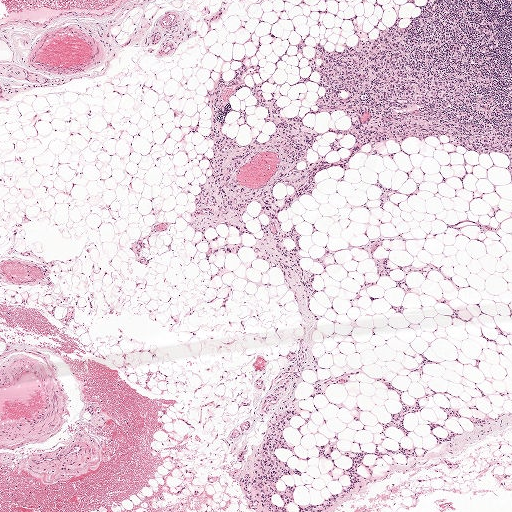
H&E-stained section of a sentinel lymph node (breast cancer), from a whole-slide image, viewed at about 2.5×: the field is about 2.0 mm across.
Outlines of the eight largest metastatic tumour regions, each a closed clockwise path in crop pixels (x, y), largest first: region 1: (374, 0), (384, 8), (383, 26), (419, 14), (406, 0), (473, 0), (499, 28), (511, 182), (506, 156), (445, 134), (355, 153), (339, 182), (319, 165), (279, 215), (319, 230), (302, 302), (246, 247), (204, 257), (186, 218), (210, 170), (189, 132), (251, 57), (220, 126), (266, 140), (250, 87), (274, 80), (264, 97), (318, 130), (302, 168), (348, 119), (290, 85), (299, 76), (318, 78), (299, 39), (353, 45), (354, 13), (373, 37); region 2: (283, 410), (298, 410), (306, 416), (309, 414), (309, 420), (298, 431), (294, 428), (300, 425), (302, 419), (294, 415), (289, 416), (293, 426), (278, 428), (293, 445), (294, 452), (309, 456), (309, 460), (290, 456), (290, 450), (286, 447), (274, 450), (278, 458), (285, 460), (287, 465), (301, 473), (283, 474), (276, 482), (278, 489), (295, 483), (293, 500), (286, 506), (291, 511), (261, 511), (240, 487), (240, 478), (254, 461), (272, 418); region 3: (335, 438), (339, 447), (345, 451), (364, 452), (376, 445), (379, 452), (394, 448), (398, 441), (402, 448), (415, 448), (415, 454), (411, 458), (399, 452), (378, 457), (363, 455), (368, 467), (358, 462), (357, 472), (362, 477), (325, 511), (299, 511), (299, 509), (309, 502), (319, 503), (332, 492), (348, 486), (349, 477), (341, 470), (349, 467), (351, 461), (349, 457), (332, 451), (336, 467), (332, 468), (331, 477), (328, 474), (328, 461), (317, 456), (314, 445); region 4: (374, 375), (390, 380), (396, 387), (402, 388), (405, 390), (405, 392), (400, 398), (400, 401), (401, 403), (406, 403), (412, 402), (413, 400), (414, 395), (419, 405), (419, 409), (418, 410), (410, 412), (402, 416), (402, 419), (404, 423), (408, 430), (404, 434), (397, 428), (390, 424), (387, 425), (385, 426), (382, 434), (381, 434), (381, 427), (378, 422), (388, 420), (390, 418), (391, 414), (397, 411), (399, 408), (396, 392), (393, 389), (388, 388), (373, 378); region 5: (377, 237), (382, 239), (381, 244), (374, 250), (374, 255), (387, 257), (387, 266), (390, 268), (388, 276), (385, 277), (378, 277), (373, 261), (370, 259), (364, 249), (359, 247), (363, 243); region 6: (448, 405), (451, 407), (456, 408), (460, 413), (463, 415), (475, 415), (480, 417), (483, 421), (483, 425), (482, 425), (469, 421), (461, 416), (455, 416), (446, 420), (444, 426), (436, 425), (433, 426), (433, 434), (438, 438), (443, 438), (447, 435), (447, 430), (448, 430), (457, 432), (458, 433), (456, 435), (452, 435), (446, 438), (442, 442), (439, 442), (430, 433), (428, 424), (428, 422), (435, 423), (440, 422), (444, 420), (445, 414), (440, 407); region 7: (399, 277), (403, 279), (411, 288), (410, 291), (406, 292), (395, 285), (393, 280); region 8: (239, 108), (243, 108), (245, 109), (245, 112), (247, 113), (247, 115), (245, 118), (245, 121), (248, 123), (248, 125), (238, 125), (238, 118), (239, 115), (238, 109).
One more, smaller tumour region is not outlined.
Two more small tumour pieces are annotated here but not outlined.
About 20% of the image area is annotated as tumour.